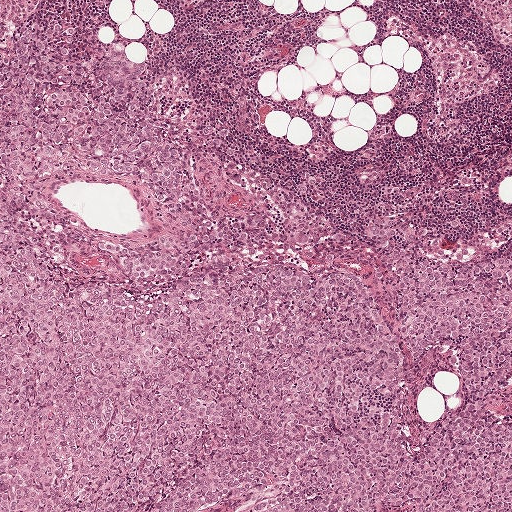
This is a crop of a whole-slide image: an H&E-stained breast-cancer sentinel lymph node section at roughly 5× magnification (the crop spans about 1 mm).
Metastatic tumour outline, simplified to 24 points and listed clockwise in crop pixels (x, y): (30, 29), (73, 30), (78, 94), (125, 53), (209, 214), (301, 231), (359, 281), (414, 446), (458, 371), (411, 360), (368, 275), (399, 242), (365, 223), (409, 222), (446, 264), (511, 242), (511, 378), (488, 400), (511, 511), (234, 511), (280, 491), (259, 490), (0, 511), (0, 46).
The outline encloses three non-tumour holes totalling about 5% of the region's area.
Tumour covers about 60% of the frame.